This is a crop of a whole-slide image: an H&E-stained breast-cancer sentinel lymph node section at roughly 2.5× magnification (the crop spans about 1.9 mm).
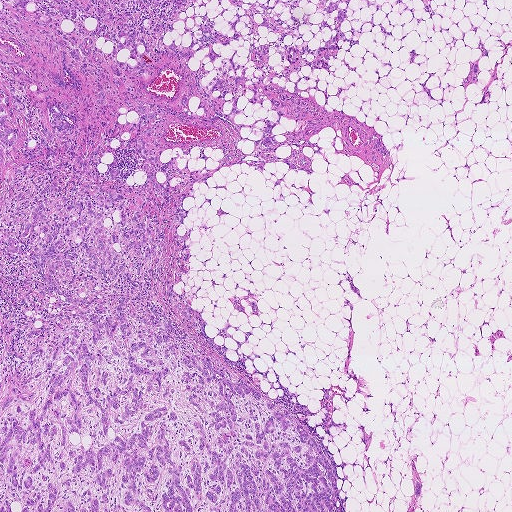
Outlines of four tumour regions, largest first (closed clockwise paths, crop pixels): region 1: (0, 0), (350, 0), (335, 72), (272, 81), (355, 87), (324, 104), (313, 89), (297, 96), (270, 85), (236, 105), (311, 174), (217, 167), (262, 134), (218, 121), (167, 116), (146, 145), (217, 171), (149, 308), (314, 438), (333, 511), (0, 511); region 2: (179, 302), (187, 304), (190, 307), (192, 316), (192, 320), (188, 320), (184, 318), (177, 308), (176, 305); region 3: (372, 137), (376, 138), (379, 140), (385, 154), (385, 156), (384, 156), (377, 151), (372, 144); region 4: (364, 0), (376, 1), (381, 5), (382, 9), (377, 10), (375, 9), (375, 6), (373, 5), (368, 6), (366, 4), (366, 2).
About 50% of the image area is annotated as tumour.